A 0.46-mm field of an H&E-stained sentinel lymph node from a breast-cancer patient (whole-slide image), shown at about 10×.
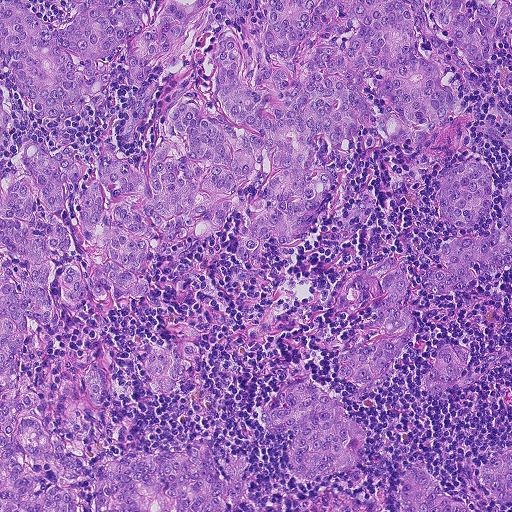
The eight largest tumour regions' boundaries, simplified and listed clockwise, largest first: region 1: (67, 0), (134, 1), (145, 27), (168, 0), (511, 3), (511, 50), (455, 82), (440, 135), (409, 141), (373, 72), (369, 131), (314, 136), (333, 191), (299, 240), (238, 277), (268, 151), (219, 234), (174, 242), (149, 292), (115, 301), (59, 286), (94, 268), (72, 226), (105, 131), (139, 166), (198, 64), (183, 96), (212, 100), (225, 24), (160, 63), (126, 144), (127, 44), (94, 63), (116, 90), (64, 118), (30, 110), (1, 59), (8, 1), (62, 28); region 2: (36, 140), (50, 154), (72, 147), (83, 166), (56, 216), (70, 248), (50, 277), (58, 322), (52, 333), (24, 317), (28, 340), (12, 392), (52, 398), (65, 379), (79, 387), (98, 361), (108, 382), (104, 406), (90, 404), (46, 424), (66, 452), (100, 462), (205, 440), (216, 455), (238, 454), (252, 464), (243, 496), (225, 502), (225, 511), (93, 511), (92, 484), (63, 479), (80, 511), (0, 511), (0, 179), (17, 176), (17, 152); region 3: (295, 377), (315, 385), (341, 406), (344, 416), (363, 428), (360, 461), (354, 471), (332, 474), (322, 479), (299, 478), (289, 471), (285, 460), (293, 439), (291, 428), (280, 434), (269, 434), (263, 424), (265, 414), (278, 392); region 4: (392, 254), (401, 261), (410, 282), (408, 292), (396, 306), (416, 318), (416, 329), (394, 369), (378, 384), (367, 386), (335, 378), (334, 368), (338, 358), (346, 350), (378, 342), (382, 332), (376, 311), (383, 290), (375, 278), (365, 274), (364, 271); region 5: (511, 179), (511, 267), (501, 272), (490, 273), (475, 264), (473, 286), (463, 292), (430, 294), (424, 286), (427, 275), (437, 270), (449, 270), (442, 261), (441, 250), (447, 242), (468, 234), (490, 232), (496, 224), (506, 187); region 6: (461, 160), (484, 161), (490, 170), (490, 192), (486, 214), (481, 224), (470, 229), (460, 229), (449, 224), (442, 216), (434, 195), (451, 165); region 7: (184, 337), (194, 342), (200, 352), (193, 360), (191, 371), (180, 391), (169, 394), (158, 390), (150, 383), (144, 373), (139, 363), (138, 352), (145, 344), (166, 348), (174, 340); region 8: (411, 466), (422, 467), (431, 474), (443, 492), (464, 502), (470, 511), (392, 511), (391, 505), (397, 484), (403, 474).
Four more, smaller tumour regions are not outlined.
Tumour covers about 55% of the frame.